Lymph node section stained with H&E, from a whole-slide image of a breast-cancer sentinel node. Magnification about 20×, about 0.25 mm across the frame.
Question: 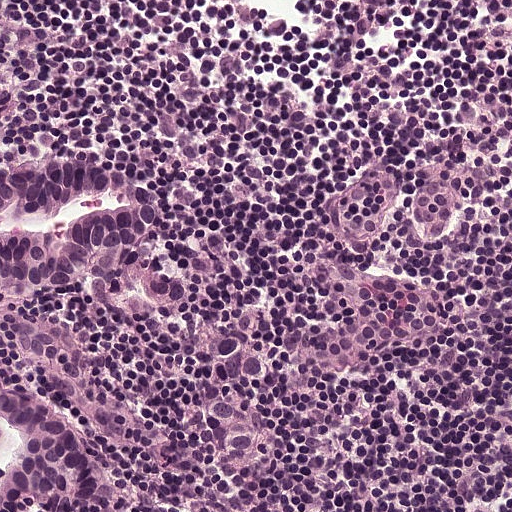
Roughly what share of this field is metastatic tumour?

Choices:
 (A) about 25% to 45%
 (B) about 5% or less
 (C) none: no tumour is outlined
 (D) about 50% or more
 (E) about 10% to 20%

Answer: (E) about 10% to 20%
Three metastatic tumour regions, each outlined as a closed clockwise path in crop pixels (x, y), largest first: region 1: (44, 146), (105, 148), (162, 174), (169, 192), (164, 224), (101, 252), (75, 274), (0, 297), (0, 155); region 2: (0, 366), (36, 387), (68, 414), (79, 430), (99, 484), (99, 496), (87, 502), (42, 506), (13, 499), (1, 506); region 3: (15, 308), (28, 314), (36, 313), (53, 322), (76, 358), (95, 372), (111, 393), (120, 411), (123, 429), (122, 440), (110, 440), (89, 424), (69, 400), (52, 389), (40, 367), (8, 344), (0, 335), (0, 319), (5, 312).
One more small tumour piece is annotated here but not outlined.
About 15% of the field is tumour.